Question: 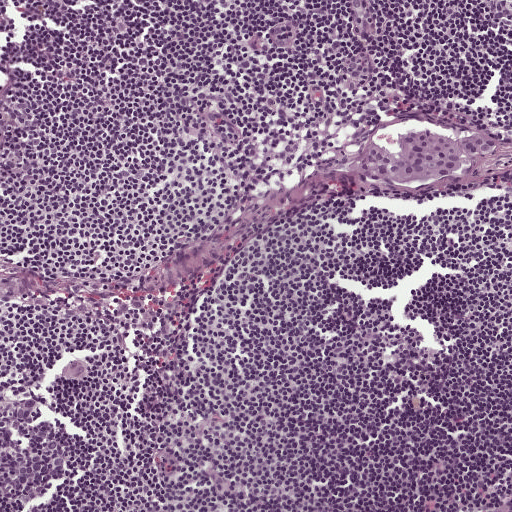
Which magnification is this H&E lymph node field most likely shown at?

Choices:
 (A) about 10×
 (B) about 5×
 (C) about 40×
 (D) about 2.5×
 (E) about 20×

Answer: (A) about 10×
H&E-stained section of a sentinel lymph node (breast cancer), from a whole-slide image, viewed at about 10×: the field is about 0.5 mm across.
Metastatic tumour outline, simplified to 21 points and listed clockwise in crop pixels (x, y): (426, 129), (458, 136), (478, 133), (492, 137), (499, 143), (491, 154), (475, 159), (471, 164), (464, 166), (460, 173), (446, 177), (404, 183), (380, 182), (346, 171), (348, 166), (357, 152), (369, 142), (375, 138), (396, 151), (397, 137), (402, 132).
Tumour covers under 5% of the frame.